Image:
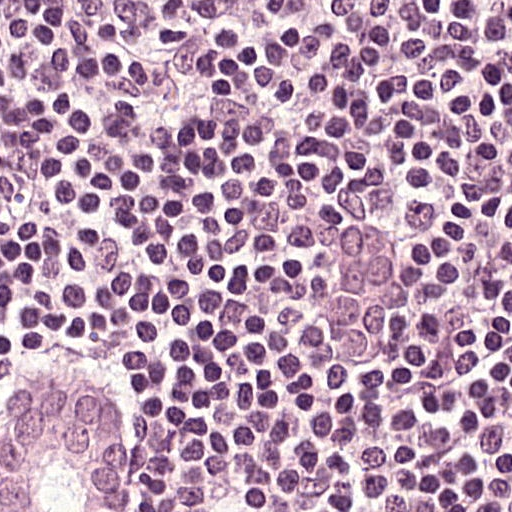
H&E-stained section of a sentinel lymph node (breast cancer), from a whole-slide image, viewed at about 40×: the field is about 0.12 mm across.
Question:
Trace the edge of each tumour region in this crop, as (x, y) pixel points.
Answer:
Three metastatic tumour regions, each outlined as a closed clockwise path in crop pixels (x, y), largest first: region 1: (53, 352), (116, 393), (128, 511), (0, 511), (0, 389), (38, 393); region 2: (358, 213), (399, 231), (405, 238), (400, 298), (392, 311), (387, 350), (380, 362), (362, 362), (344, 356), (337, 349), (338, 329), (322, 318), (322, 295), (339, 272), (339, 227); region 3: (298, 493), (338, 493), (353, 496), (377, 511), (264, 511), (264, 507), (268, 507).
Tumour covers about 10% of the frame.